H&E-stained section of a sentinel lymph node (breast cancer), from a whole-slide image, viewed at about 5×: the field is about 1 mm across.
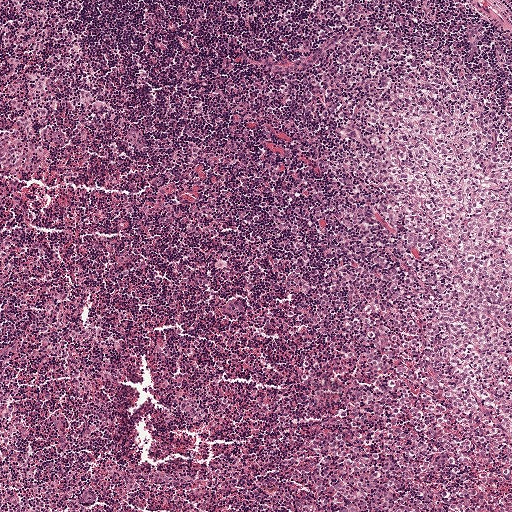
Metastatic tumour is annotated in this field.
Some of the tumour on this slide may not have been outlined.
Metastatic tumour outline, simplified to 16 points and listed clockwise in crop pixels (x, y): (376, 37), (423, 44), (468, 106), (482, 153), (509, 170), (511, 511), (289, 511), (276, 422), (294, 388), (302, 330), (266, 288), (264, 190), (306, 184), (382, 250), (335, 130), (338, 60).
The annotated tumour makes up about 35% of the crop.